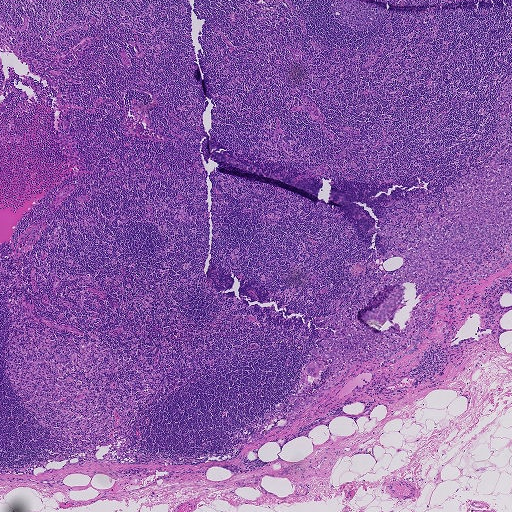
A 1.9-mm field of an H&E-stained sentinel lymph node from a breast-cancer patient (whole-slide image), shown at about 2.5×.
The outlined metastatic tumour's edge, as a closed clockwise path of 37 points: (511, 75), (511, 264), (440, 302), (433, 323), (440, 322), (419, 350), (381, 367), (355, 365), (286, 428), (246, 443), (272, 417), (263, 413), (287, 407), (301, 370), (321, 356), (309, 350), (323, 348), (318, 332), (327, 321), (313, 317), (360, 292), (349, 265), (394, 250), (366, 232), (391, 220), (396, 200), (411, 204), (408, 193), (426, 194), (421, 202), (433, 196), (441, 210), (456, 177), (508, 145), (495, 125), (504, 102), (494, 109).
The outline encloses a non-tumour hole of about 10% of the region's area.
The annotated tumour makes up about 10% of the crop.